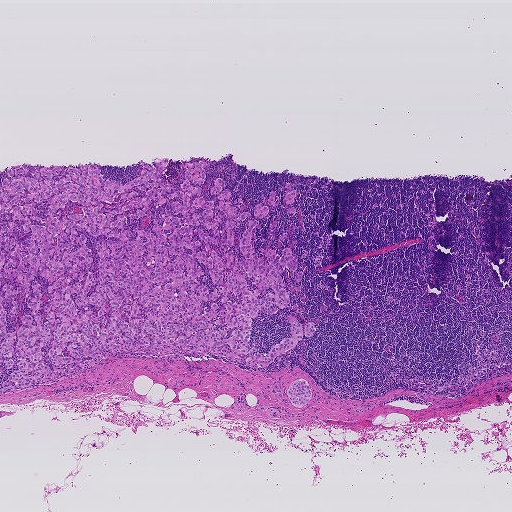
This is a crop of a whole-slide image: an H&E-stained breast-cancer sentinel lymph node section at roughly 2.5× magnification (the crop spans about 1.9 mm).
This field holds annotated metastatic tumour.
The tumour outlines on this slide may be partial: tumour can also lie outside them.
Outlines of two tumour regions, largest first (closed clockwise paths, crop pixels): region 1: (168, 158), (162, 180), (179, 193), (183, 166), (205, 161), (204, 201), (215, 211), (218, 177), (232, 194), (224, 201), (250, 213), (234, 221), (236, 262), (254, 206), (275, 191), (251, 236), (268, 265), (260, 250), (297, 254), (282, 277), (290, 302), (251, 318), (241, 356), (265, 355), (291, 336), (286, 316), (315, 328), (267, 366), (117, 352), (24, 389), (8, 378), (17, 362), (4, 371), (7, 168), (92, 164), (123, 184); region 2: (302, 378), (305, 380), (310, 386), (311, 398), (300, 408), (296, 408), (292, 406), (286, 391), (293, 381).
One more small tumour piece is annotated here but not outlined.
About 20% of the image area is annotated as tumour.